Question: 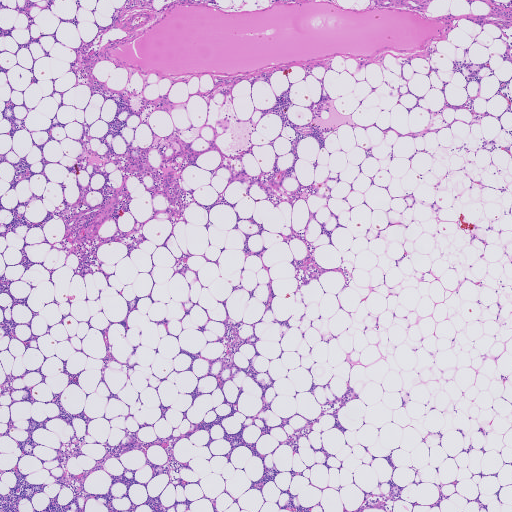
About what magnification does this crop show?

Choices:
 (A) about 20×
 (B) about 5×
 (C) about 10×
 (D) about 40×
 (E) about 2.5×

Answer: (E) about 2.5×
A 1.9-mm field of an H&E-stained sentinel lymph node from a breast-cancer patient (whole-slide image), shown at about 2.5×.